This is a crop of a whole-slide image: an H&E-stained breast-cancer sentinel lymph node section at roughly 20× magnification (the crop spans about 0.25 mm).
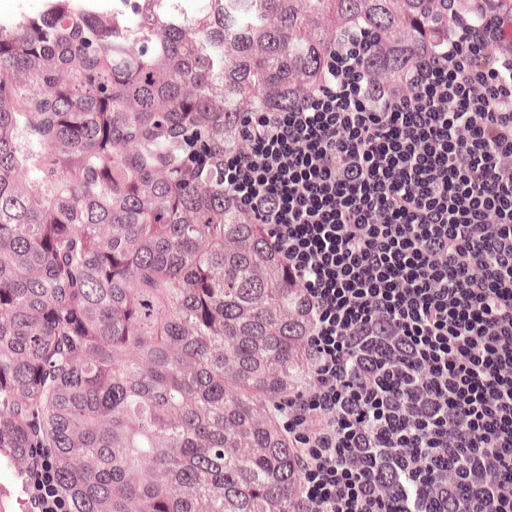
Metastatic tumour outline, simplified to 13 points and listed clockwise in crop pixels (x, y): (0, 0), (511, 0), (511, 87), (332, 128), (262, 176), (262, 202), (308, 273), (326, 357), (310, 511), (63, 511), (20, 487), (29, 511), (0, 511).
About 70% of this field is tumour.